Lymph node section stained with H&E, from a whole-slide image of a breast-cancer sentinel node. Magnification about 10×, about 0.46 mm across the frame.
Image:
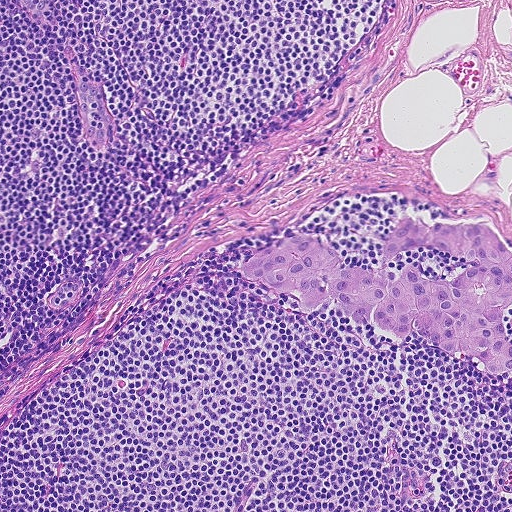
Question:
Describe where the metastatic carcinoma lies in this crop.
Answer:
Tumour region outline (a closed clockwise path, crop pixels): (401, 218), (484, 222), (511, 247), (511, 304), (500, 314), (511, 339), (511, 375), (498, 376), (467, 364), (412, 327), (406, 342), (354, 322), (338, 314), (331, 299), (305, 315), (294, 308), (300, 292), (283, 299), (236, 276), (239, 260), (297, 233), (314, 233), (352, 267), (401, 269), (410, 264), (429, 278), (445, 280), (474, 264), (429, 250), (395, 253), (383, 265), (390, 230).
About 10% of the image area is annotated as tumour.